Question: 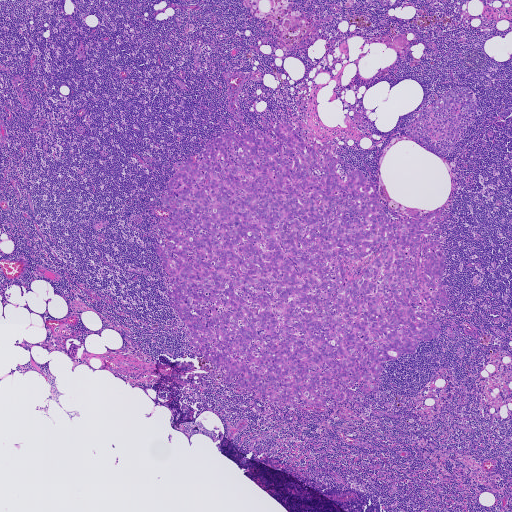
H&E-stained section of a sentinel lymph node (breast cancer), from a whole-slide image, viewed at about 2.5×: the field is about 1.9 mm across.
Roughly what share of this field is metastatic tumour?

Choices:
 (A) about 5% or less
 (B) about 25% to 45%
 (C) none: no tumour is outlined
 (D) about 10% to 20%
 (E) about 50% or more

Answer: (D) about 10% to 20%
About 20% of the field is tumour.
Metastatic tumour outline, simplified to 20 points and listed clockwise in crop pixels (x, y): (289, 124), (342, 180), (359, 170), (391, 223), (441, 214), (429, 239), (447, 258), (440, 333), (381, 362), (376, 391), (356, 381), (324, 408), (225, 383), (170, 304), (156, 249), (168, 240), (169, 183), (227, 132), (282, 145), (274, 129).